Question: 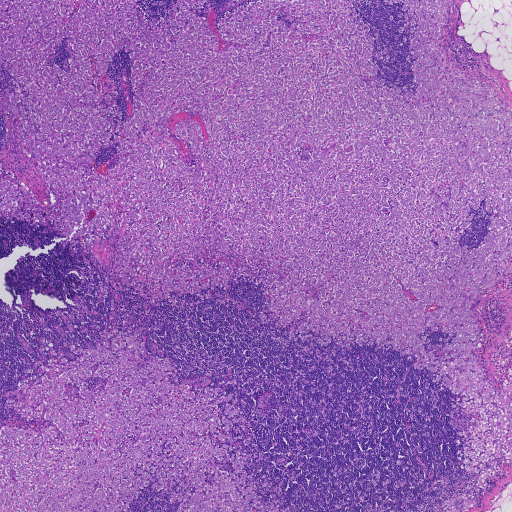
H&E-stained section of a sentinel lymph node (breast cancer), from a whole-slide image, viewed at about 2.5×: the field is about 1.9 mm across.
What fraction of the image area is metastatic tumour?

Choices:
 (A) about 50% or more
 (B) about 5% or less
 (C) about 10% to 20%
 (D) none: no tumour is outlined
 (E) about 25% to 45%

Answer: (A) about 50% or more
Three metastatic tumour regions, each outlined as a closed clockwise path in crop pixels (x, y), largest first: region 1: (0, 0), (450, 0), (444, 51), (511, 107), (511, 276), (471, 308), (494, 386), (511, 361), (506, 474), (475, 489), (474, 418), (412, 355), (292, 341), (306, 313), (264, 323), (242, 275), (199, 304), (103, 298), (106, 240), (0, 215), (0, 170), (56, 200); region 2: (138, 333), (138, 364), (166, 357), (181, 383), (233, 393), (218, 405), (243, 416), (234, 448), (279, 509), (0, 511), (0, 427), (53, 425), (7, 400), (27, 400), (18, 384), (47, 374), (55, 352), (72, 362), (72, 344); region 3: (457, 498), (463, 498), (469, 500), (468, 505), (461, 510), (455, 510), (450, 506), (451, 503).
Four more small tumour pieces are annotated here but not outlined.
About 70% of the field is tumour.